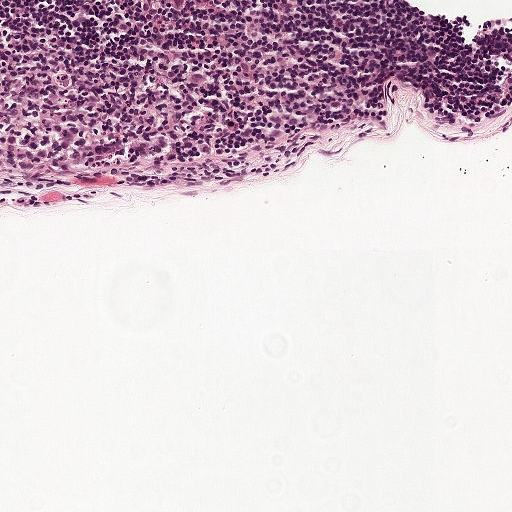
Lymph node section stained with H&E, from a whole-slide image of a breast-cancer sentinel node. Magnification about 10×, about 0.5 mm across the frame.
Tumour region outline (a closed clockwise path, crop pixels): (0, 42), (104, 77), (149, 144), (146, 176), (126, 189), (84, 199), (1, 199).
Tumour covers about 5% of the frame.